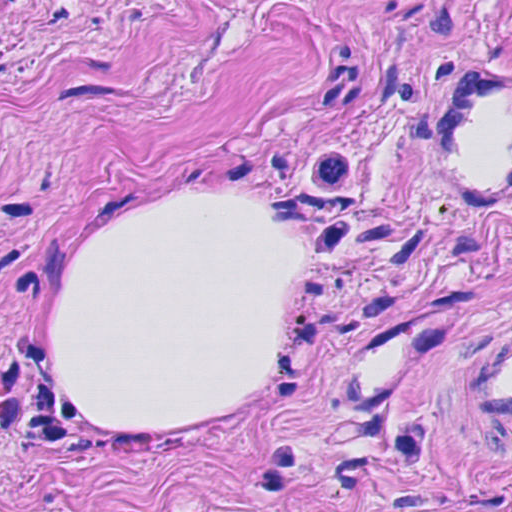
This is a crop of a whole-slide image: an H&E-stained breast-cancer sentinel lymph node section at roughly 40× magnification (the crop spans about 0.12 mm).
One metastatic tumour region; its boundary, reduced to 7 corners and listed clockwise: (323, 134), (364, 157), (366, 234), (320, 266), (306, 240), (313, 198), (291, 167).
Under 5% of this field is tumour.